Image:
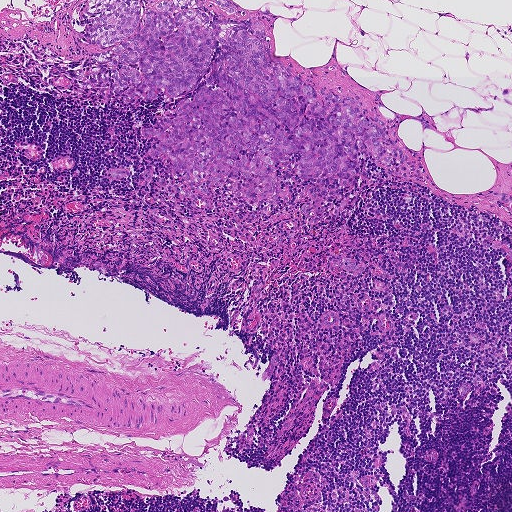
This is a crop of a whole-slide image: an H&E-stained breast-cancer sentinel lymph node section at roughly 5× magnification (the crop spans about 0.93 mm).
Question:
Which parts of this field are metastatic tumour?
Answer:
Boundaries of six metastatic tumour regions, simplified and listed clockwise, largest first: region 1: (87, 0), (155, 10), (160, 0), (193, 0), (211, 20), (262, 23), (270, 58), (320, 103), (329, 91), (355, 96), (393, 120), (396, 146), (425, 181), (389, 175), (370, 151), (352, 186), (301, 178), (296, 153), (275, 166), (287, 202), (252, 205), (208, 180), (201, 194), (173, 162), (150, 156), (162, 141), (144, 134), (193, 91), (96, 98), (74, 74), (114, 45), (80, 38); region 2: (330, 256), (342, 256), (353, 261), (355, 264), (358, 266), (361, 263), (364, 264), (365, 267), (364, 271), (356, 273), (345, 271), (338, 266), (330, 264), (327, 261), (327, 257); region 3: (211, 0), (230, 0), (239, 6), (240, 9), (246, 12), (246, 16), (242, 16), (234, 14), (230, 16); region 4: (306, 184), (310, 184), (314, 186), (311, 189), (310, 193), (314, 192), (317, 194), (317, 197), (311, 202), (311, 206), (305, 215), (301, 215), (299, 212), (300, 208), (308, 198), (308, 195), (304, 188); region 5: (172, 184), (176, 184), (196, 196), (196, 204), (191, 204), (192, 199), (183, 197), (175, 192), (172, 189); region 6: (124, 169), (128, 171), (130, 175), (120, 179), (115, 179), (108, 175), (108, 170).
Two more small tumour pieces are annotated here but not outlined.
About 15% of this field is tumour.